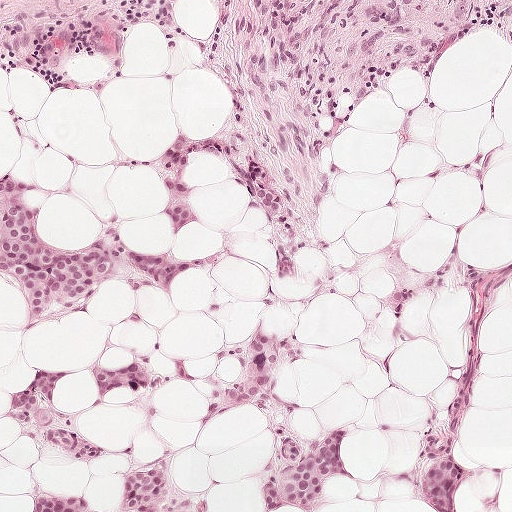
Lymph node section stained with H&E, from a whole-slide image of a breast-cancer sentinel node. Magnification about 10×, about 0.5 mm across the frame.
Metastatic tumour is annotated in this field.
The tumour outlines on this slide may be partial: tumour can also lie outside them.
Outlines of eight tumour regions, largest first (closed clockwise paths, crop pixels): region 1: (11, 172), (45, 185), (22, 198), (38, 209), (37, 236), (58, 250), (84, 248), (113, 226), (124, 249), (173, 253), (192, 264), (190, 275), (170, 293), (133, 294), (111, 274), (76, 306), (30, 330), (32, 288), (0, 273), (0, 176); region 2: (286, 432), (292, 433), (306, 443), (314, 443), (322, 442), (337, 432), (342, 432), (349, 475), (341, 475), (328, 482), (320, 504), (313, 510), (266, 511), (259, 505), (258, 492), (264, 479), (280, 460), (280, 435); region 3: (36, 371), (64, 374), (49, 391), (51, 409), (60, 418), (72, 423), (80, 436), (98, 445), (108, 454), (107, 467), (91, 468), (66, 461), (26, 434), (7, 418), (8, 403), (27, 394), (35, 383); region 4: (184, 134), (186, 138), (192, 140), (215, 140), (224, 151), (224, 155), (219, 156), (209, 151), (199, 151), (187, 159), (184, 169), (185, 185), (190, 203), (200, 221), (195, 226), (183, 229), (176, 236), (170, 234), (165, 216), (165, 191), (150, 170), (154, 160), (177, 135); region 5: (446, 429), (452, 432), (450, 456), (464, 466), (466, 472), (464, 483), (455, 494), (455, 511), (436, 511), (430, 509), (419, 490), (419, 481), (427, 468), (424, 443), (428, 438); region 6: (258, 330), (278, 342), (284, 356), (284, 368), (278, 378), (267, 390), (246, 404), (226, 404), (221, 400), (220, 388), (243, 378), (248, 344); region 7: (152, 466), (163, 468), (168, 475), (162, 502), (162, 511), (122, 511), (116, 510), (120, 483), (126, 476); region 8: (244, 157), (256, 157), (263, 160), (276, 175), (286, 198), (286, 214), (277, 226), (271, 226), (264, 218), (257, 201), (254, 185), (246, 173).
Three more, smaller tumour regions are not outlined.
The annotated tumour makes up about 15% of the crop.